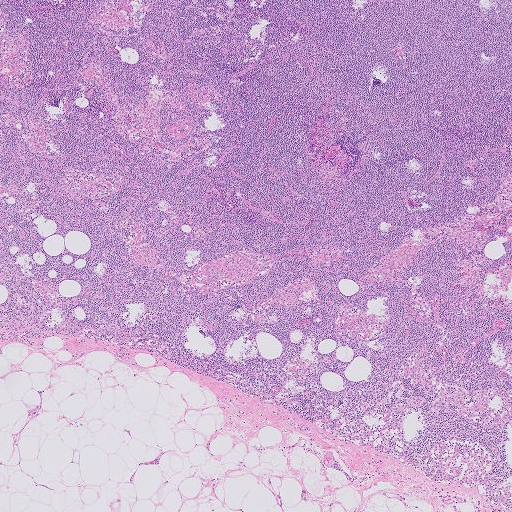
A 2.0-mm field of an H&E-stained sentinel lymph node from a breast-cancer patient (whole-slide image), shown at about 2.5×.